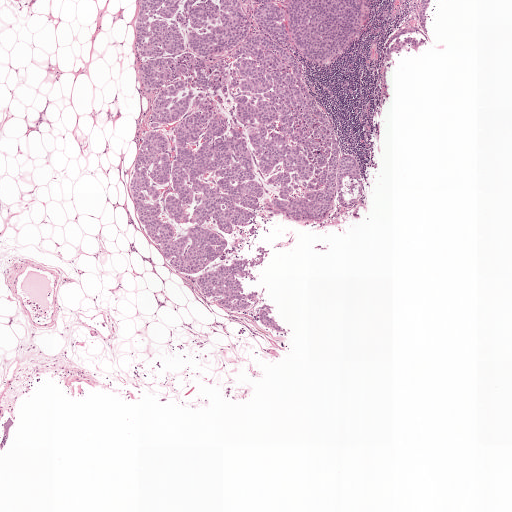
H&E-stained section of a sentinel lymph node (breast cancer), from a whole-slide image, viewed at about 2.5×: the field is about 2.0 mm across.
Outlines of three tumour regions, largest first (closed clockwise paths, crop pixels): region 1: (140, 0), (369, 0), (365, 32), (337, 60), (326, 68), (301, 57), (367, 182), (369, 219), (320, 228), (273, 217), (269, 233), (262, 229), (239, 255), (271, 251), (258, 282), (244, 283), (265, 285), (285, 334), (208, 300), (164, 259), (138, 218), (130, 177), (149, 99), (137, 70); region 2: (419, 0), (435, 0), (430, 5), (428, 11), (428, 24), (435, 42), (419, 53), (412, 52), (406, 57), (394, 55), (396, 64), (389, 75), (391, 95), (386, 99), (379, 58), (384, 45), (393, 34), (406, 28), (419, 26), (417, 12); region 3: (317, 243), (329, 245), (327, 250), (321, 251), (312, 248).
About 20% of the image area is annotated as tumour.